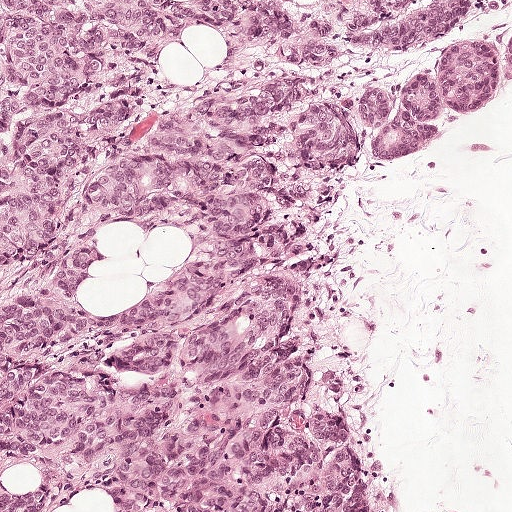
This is a crop of a whole-slide image: an H&E-stained breast-cancer sentinel lymph node section at roughly 10× magnification (the crop spans about 0.5 mm).
Metastatic tumour is annotated in this field.
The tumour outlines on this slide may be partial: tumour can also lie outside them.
Tumour region outline (a closed clockwise path, crop pixels): (0, 0), (511, 0), (511, 154), (484, 176), (356, 230), (356, 299), (404, 416), (413, 511), (0, 511).
The annotated tumour makes up about 85% of the crop.